Question: 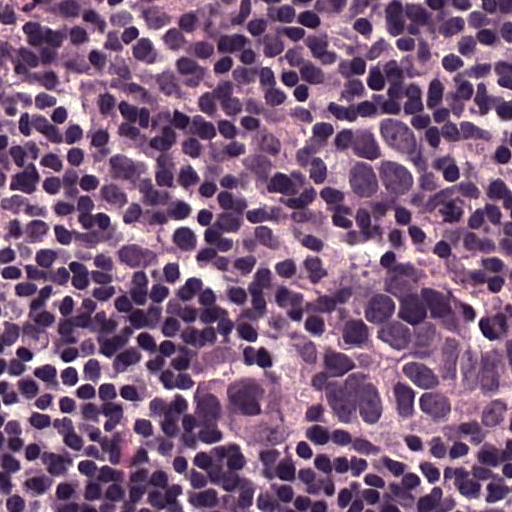
At roughly what magnification is this field shown?

Choices:
 (A) about 40×
 (B) about 5×
 (C) about 20×
 (D) about 2.5×
 (E) about 10×

Answer: (A) about 40×
Lymph node section stained with H&E, from a whole-slide image of a breast-cancer sentinel node. Magnification about 40×, about 0.12 mm across the frame.
Tumour region outline (a closed clockwise path, crop pixels): (376, 239), (415, 259), (479, 274), (493, 288), (511, 321), (511, 375), (491, 411), (299, 408), (231, 429), (167, 401), (171, 378), (184, 365), (231, 360), (296, 337), (320, 257), (331, 246), (353, 252).
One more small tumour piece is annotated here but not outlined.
Tumour covers about 20% of the frame.
Question: 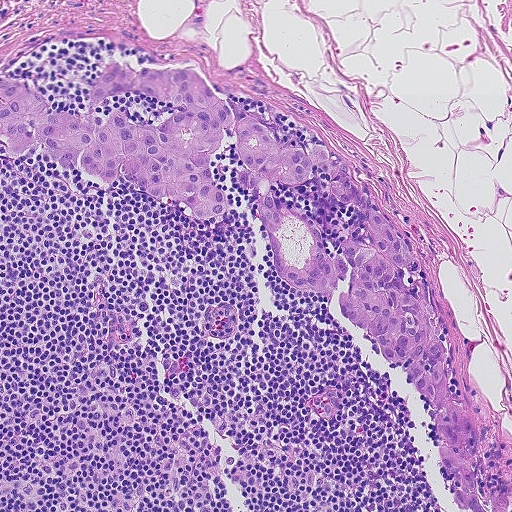
At roughly what magnification is this field shown?

Choices:
 (A) about 10×
 (B) about 5×
 (C) about 40×
 (D) about 2.5×
 (E) about 20×

Answer: (A) about 10×
This is a crop of a whole-slide image: an H&E-stained breast-cancer sentinel lymph node section at roughly 10× magnification (the crop spans about 0.46 mm).
One annotated tumour region covers about 20% of the frame and lies across most of its width and height.
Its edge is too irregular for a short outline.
About 20% of this field is tumour.
Question: 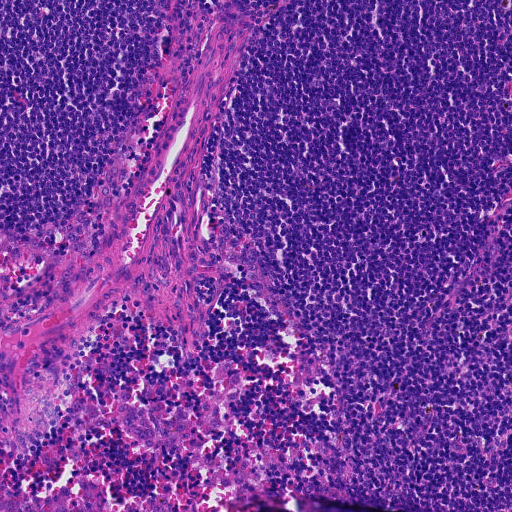
At roughly what magnification is this field shown?

Choices:
 (A) about 40×
 (B) about 20×
 (C) about 5×
 (D) about 2.5×
 (E) about 10×

Answer: (E) about 10×
A 0.46-mm field of an H&E-stained sentinel lymph node from a breast-cancer patient (whole-slide image), shown at about 10×.
Question: 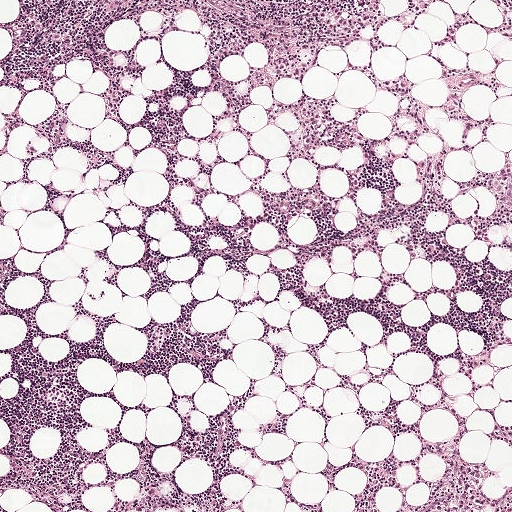
At roughly what magnification is this field shown?

Choices:
 (A) about 20×
 (B) about 5×
 (C) about 2.5×
 (D) about 10×
 (E) about 40×

Answer: (B) about 5×
H&E-stained section of a sentinel lymph node (breast cancer), from a whole-slide image, viewed at about 5×: the field is about 1 mm across.